Lymph node section stained with H&E, from a whole-slide image of a breast-cancer sentinel node. Magnification about 2.5×, about 1.9 mm across the frame.
Question: 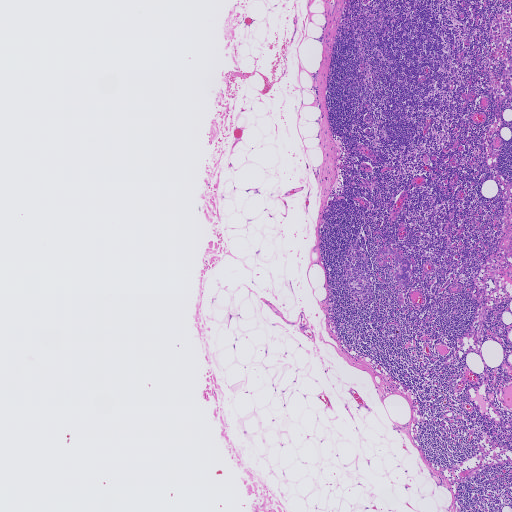
About how much of this crop is taken up by metastatic carcinoma?

Choices:
 (A) about 25% to 45%
 (B) none: no tumour is outlined
 (C) about 10% to 20%
 (D) about 5% or less
 (E) about 50% or more

Answer: (D) about 5% or less
The outlined metastatic tumour's edge, as a closed clockwise path of 15 points: (386, 245), (403, 255), (411, 263), (411, 274), (408, 285), (400, 287), (394, 278), (398, 268), (394, 265), (394, 255), (388, 255), (388, 264), (383, 266), (376, 260), (380, 249).
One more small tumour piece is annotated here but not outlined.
Under 5% of the field is tumour.